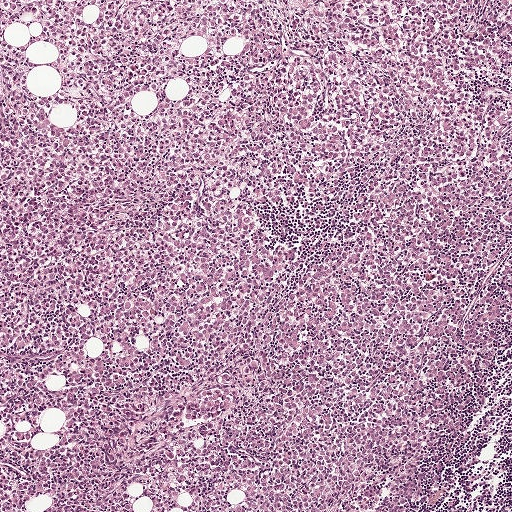
This is a crop of a whole-slide image: an H&E-stained breast-cancer sentinel lymph node section at roughly 5× magnification (the crop spans about 1 mm).
Metastatic tumour is annotated in this field.
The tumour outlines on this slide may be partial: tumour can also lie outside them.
Outlines of three tumour regions, largest first (closed clockwise paths, crop pixels): region 1: (273, 50), (362, 59), (399, 80), (402, 106), (327, 201), (257, 214), (291, 250), (254, 326), (175, 382), (150, 337), (96, 334), (92, 306), (79, 301), (59, 317), (60, 344), (40, 379), (0, 400), (0, 177), (81, 125), (136, 106), (168, 108), (208, 69); region 2: (354, 417), (376, 423), (391, 438), (391, 451), (339, 511), (199, 511), (211, 475), (222, 463), (238, 456), (282, 450), (312, 418); region 3: (0, 0), (34, 0), (10, 15), (4, 21), (0, 29).
About 35% of the image area is annotated as tumour.